Image:
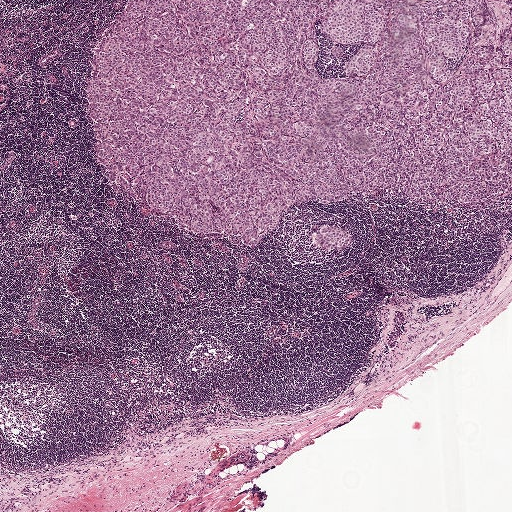
A 2.0-mm field of an H&E-stained sentinel lymph node from a breast-cancer patient (whole-slide image), shown at about 2.5×.
Question:
Which parts of this field are metastatic tumour? Answer with the outline of each region, in pixels.
Answer:
Outlines of two tumour regions, largest first (closed clockwise paths, crop pixels): region 1: (511, 0), (511, 190), (481, 204), (389, 192), (299, 200), (259, 245), (182, 229), (112, 187), (93, 154), (87, 57), (124, 1); region 2: (325, 225), (336, 226), (348, 230), (350, 239), (347, 248), (322, 248), (315, 245), (312, 241), (314, 232).
About 35% of the image area is annotated as tumour.